Question: 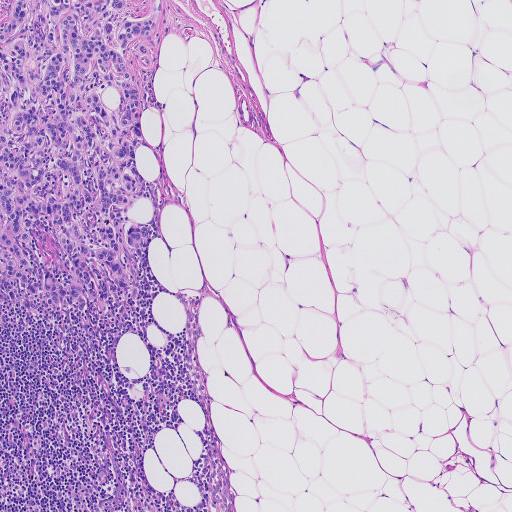
This is a crop of a whole-slide image: an H&E-stained breast-cancer sentinel lymph node section at roughly 5× magnification (the crop spans about 0.93 mm).
Estimate the proportion of this field that is metastatic tumour.

Choices:
 (A) about 5% or less
 (B) about 10% to 20%
 (C) about 25% to 45%
 (D) none: no tumour is outlined
 (E) about 50% or more

Answer: (B) about 10% to 20%
About 15% of the field is tumour.
Metastatic tumour outline, simplified to 20 points and listed clockwise in crop pixels (x, y): (0, 0), (127, 0), (136, 13), (159, 0), (151, 36), (128, 53), (151, 146), (136, 158), (144, 189), (127, 219), (152, 233), (143, 253), (126, 247), (130, 278), (123, 286), (108, 273), (107, 304), (30, 310), (17, 300), (1, 304).